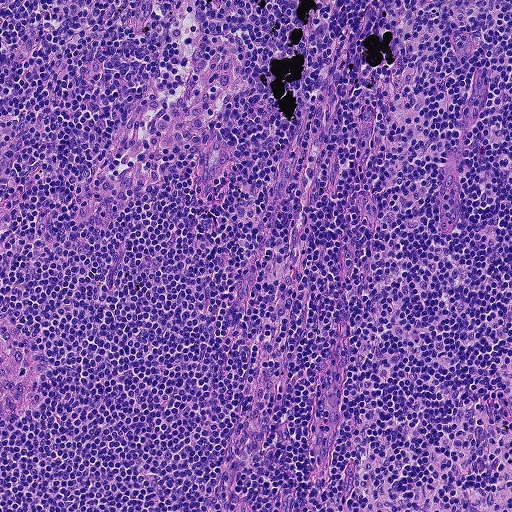
A 0.46-mm field of an H&E-stained sentinel lymph node from a breast-cancer patient (whole-slide image), shown at about 10×.